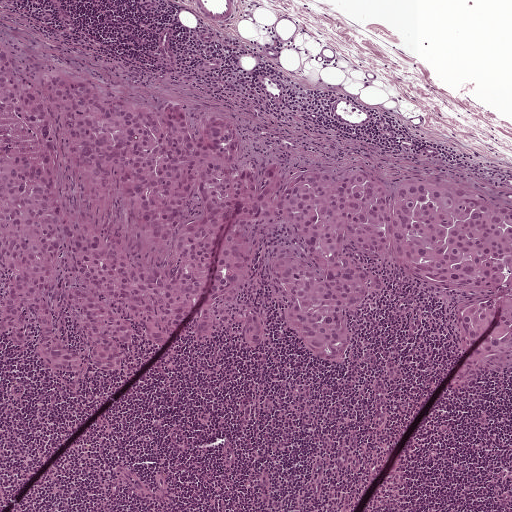
Lymph node section stained with H&E, from a whole-slide image of a breast-cancer sentinel node. Magnification about 5×, about 1 mm across the frame.
Metastatic tumour outline, simplified to 22 points and listed clockwise in crop pixels (x, y): (0, 38), (220, 111), (257, 154), (511, 204), (511, 356), (457, 329), (499, 292), (390, 254), (349, 255), (391, 292), (346, 313), (342, 363), (293, 339), (260, 271), (255, 355), (225, 331), (170, 353), (140, 332), (114, 374), (62, 377), (35, 329), (2, 342).
The annotated tumour makes up about 40% of the crop.